Image:
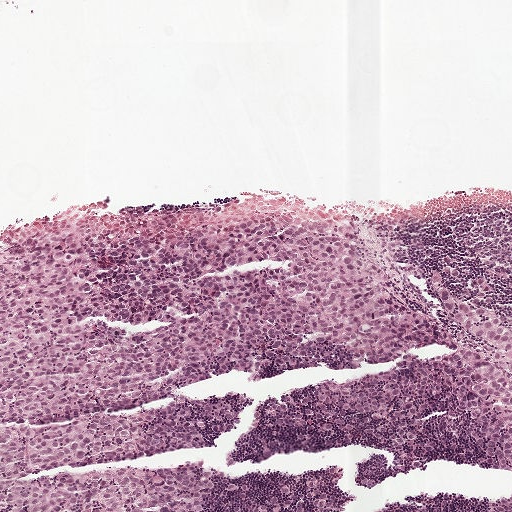
H&E-stained section of a sentinel lymph node (breast cancer), from a whole-slide image, viewed at about 5×: the field is about 1 mm across.
Question:
Which parts of this field are metastatic tumour?
Answer:
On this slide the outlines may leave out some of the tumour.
Metastatic tumour outline, simplified to 7 points and listed clockwise in crop pixels (x, y): (293, 200), (486, 288), (511, 318), (511, 511), (0, 511), (0, 248), (38, 218).
About 55% of the image area is annotated as tumour.